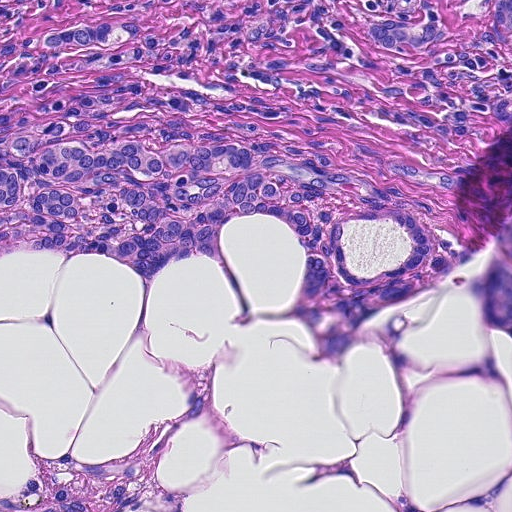
This is a crop of a whole-slide image: an H&E-stained breast-cancer sentinel lymph node section at roughly 20× magnification (the crop spans about 0.23 mm).
Two metastatic tumour regions, each outlined as a closed clockwise path in crop pixels (x, y), largest first: region 1: (0, 0), (511, 0), (511, 125), (462, 174), (472, 254), (380, 310), (336, 362), (298, 320), (304, 246), (267, 214), (220, 226), (225, 267), (178, 259), (148, 289), (110, 256), (1, 262); region 2: (511, 217), (511, 337), (484, 319), (488, 267), (495, 241).
About 50% of the image area is annotated as tumour.